H&E-stained section of a sentinel lymph node (breast cancer), from a whole-slide image, viewed at about 5×: the field is about 1.0 mm across.
Question: 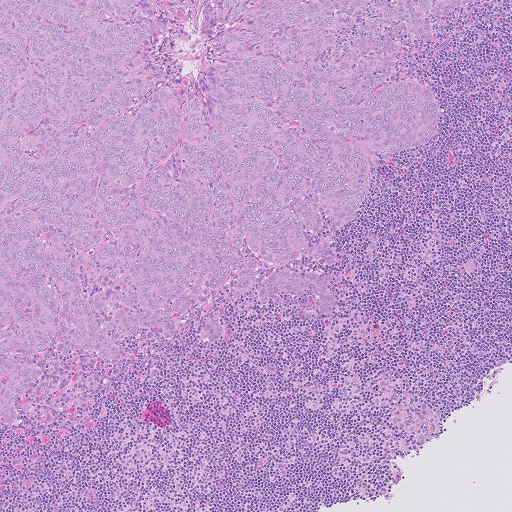
About how much of this crop is taken up by metastatic carcinoma?

Choices:
 (A) about 25% to 45%
 (B) about 50% or more
 (C) about 10% to 20%
 (D) about 5% or less
 (E) none: no tumour is outlined

Answer: (B) about 50% or more
About 50% of the field is tumour.
One metastatic tumour region; its boundary, reduced to 22 corners and listed clockwise: (0, 0), (489, 0), (438, 17), (433, 38), (405, 49), (400, 70), (442, 104), (439, 135), (379, 162), (339, 238), (337, 266), (295, 263), (336, 276), (328, 316), (243, 296), (226, 306), (215, 344), (190, 325), (137, 336), (106, 362), (53, 344), (0, 453).